Lymph node section stained with H&E, from a whole-slide image of a breast-cancer sentinel node. Magnification about 10×, about 0.46 mm across the frame.
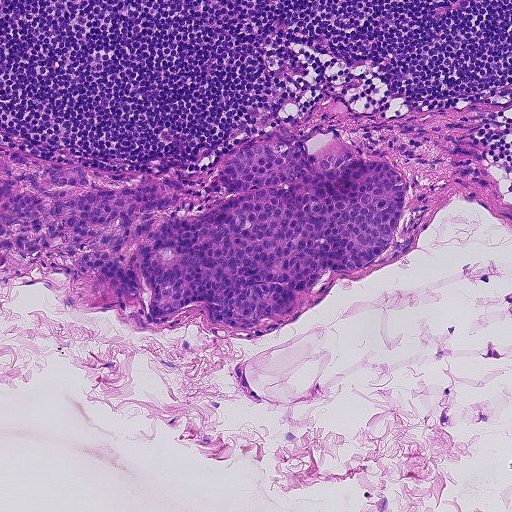
The outlined metastatic tumour's edge, as a closed clockwise path of 19 points: (335, 128), (402, 172), (411, 190), (394, 248), (379, 262), (331, 274), (330, 295), (260, 336), (221, 330), (202, 302), (167, 323), (147, 322), (62, 258), (2, 252), (0, 142), (112, 175), (170, 180), (208, 168), (240, 144).
The annotated tumour makes up about 20% of the crop.